This is a crop of a whole-slide image: an H&E-stained breast-cancer sentinel lymph node section at roughly 5× magnification (the crop spans about 1 mm).
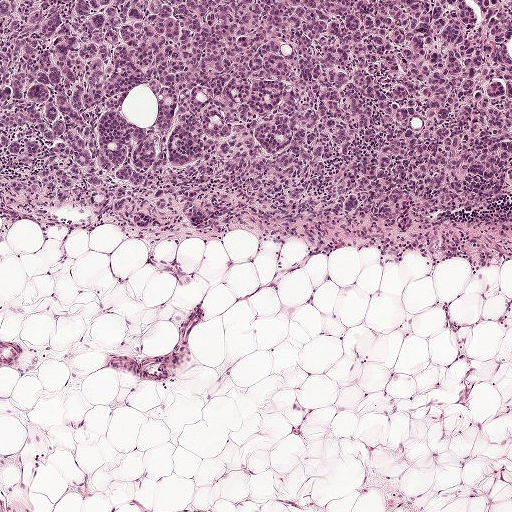
Tumour region outline (a closed clockwise path, crop pixels): (0, 0), (511, 0), (511, 202), (492, 210), (290, 226), (235, 216), (147, 232), (3, 190).
The annotated tumour makes up about 40% of the crop.